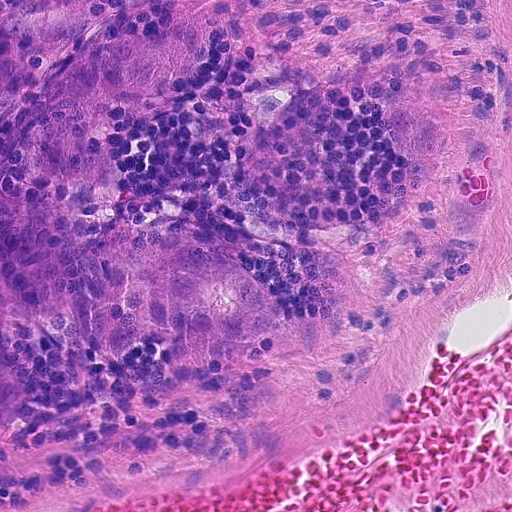
H&E-stained section of a sentinel lymph node (breast cancer), from a whole-slide image, viewed at about 20×: the field is about 0.23 mm across.
Three metastatic tumour regions, each outlined as a closed clockwise path in crop pixels (x, y), largest first: region 1: (0, 0), (80, 0), (13, 26), (40, 42), (32, 96), (68, 54), (197, 3), (210, 28), (190, 82), (114, 122), (105, 176), (47, 186), (32, 210), (44, 237), (70, 246), (124, 230), (181, 238), (248, 270), (287, 309), (268, 330), (176, 350), (93, 346), (0, 306); region 2: (397, 99), (421, 110), (444, 126), (449, 136), (449, 149), (444, 160), (432, 167), (408, 160), (399, 152), (392, 141), (386, 116), (388, 104); region 3: (0, 363), (24, 387), (35, 412), (10, 422), (0, 423).
Tumour covers about 20% of the frame.